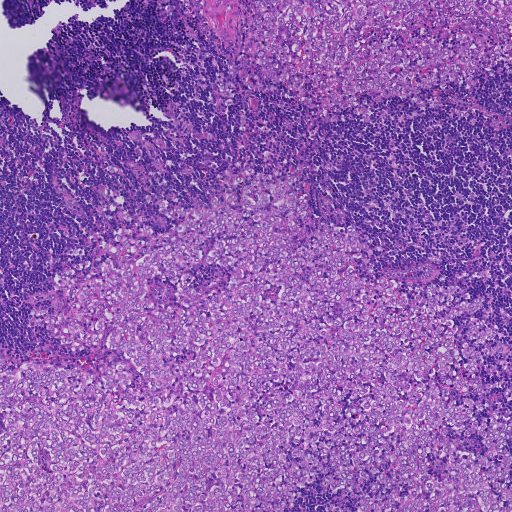
H&E-stained section of a sentinel lymph node (breast cancer), from a whole-slide image, viewed at about 5×: the field is about 0.93 mm across.
Outlines of three tumour regions, largest first (closed clockwise paths, crop pixels): region 1: (247, 167), (280, 171), (309, 204), (293, 238), (350, 224), (381, 276), (484, 297), (453, 319), (503, 341), (484, 379), (511, 389), (485, 400), (511, 511), (0, 511), (0, 358), (124, 360), (32, 324), (71, 310), (55, 279), (113, 259), (128, 214), (169, 231), (161, 198), (240, 206); region 2: (511, 0), (511, 74), (501, 61), (460, 84), (412, 93), (421, 97), (416, 116), (411, 100), (396, 96), (361, 93), (365, 112), (328, 111), (308, 78), (297, 93), (262, 80), (250, 89), (236, 73), (232, 107), (216, 76), (227, 78), (239, 1); region 3: (160, 0), (202, 0), (192, 7), (188, 13), (180, 12), (174, 15), (166, 14).
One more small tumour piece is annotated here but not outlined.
About 60% of this field is tumour.